Question: 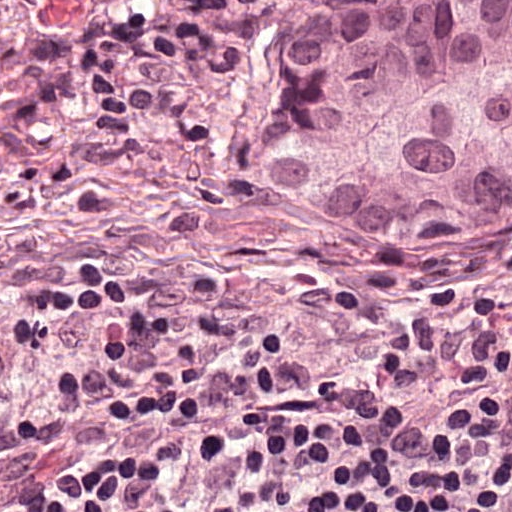
At roughly what magnification is this field shown?

Choices:
 (A) about 5×
 (B) about 40×
 (C) about 2.5×
 (D) about 20×
 (E) about 10×

Answer: (B) about 40×
H&E-stained section of a sentinel lymph node (breast cancer), from a whole-slide image, viewed at about 40×: the field is about 0.12 mm across.
One metastatic tumour region; its boundary, reduced to 12 corners and listed clockwise: (285, 0), (511, 0), (511, 247), (442, 288), (395, 288), (365, 277), (286, 275), (215, 239), (190, 196), (192, 164), (206, 134), (236, 112).
About 30% of this field is tumour.